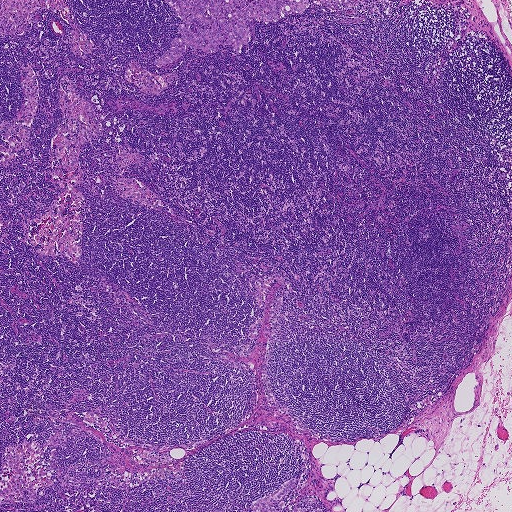
A 1.9-mm field of an H&E-stained sentinel lymph node from a breast-cancer patient (whole-slide image), shown at about 2.5×.
Question: Where is the metastatic tumour in this field? Give each region's outline as (x, y) pixel points.
Answer: Outlines of two tumour regions, largest first (closed clockwise paths, crop pixels): region 1: (162, 0), (309, 0), (298, 15), (256, 24), (252, 38), (242, 45), (237, 54), (230, 44), (219, 45), (214, 53), (194, 51), (189, 46), (182, 56), (159, 66), (153, 61), (170, 48), (171, 39), (180, 37), (176, 29), (183, 22); region 2: (296, 477), (296, 483), (277, 505), (276, 510), (278, 511), (252, 511), (249, 506), (251, 502), (273, 492), (284, 482).
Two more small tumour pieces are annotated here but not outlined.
Under 5% of the image area is annotated as tumour.